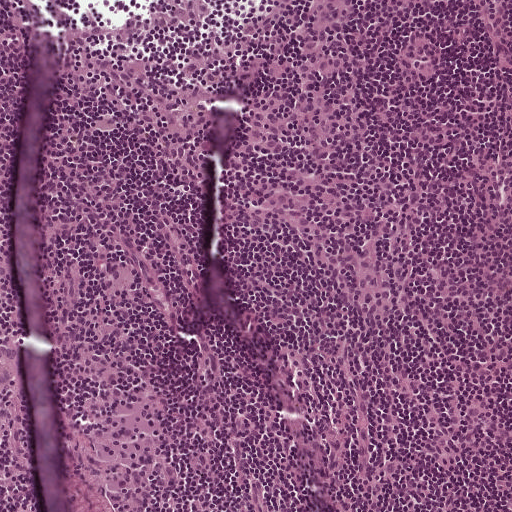
A 0.5-mm field of an H&E-stained sentinel lymph node from a breast-cancer patient (whole-slide image), shown at about 10×.